This is a crop of a whole-slide image: an H&E-stained breast-cancer sentinel lymph node section at roughly 20× magnification (the crop spans about 0.25 mm).
Image:
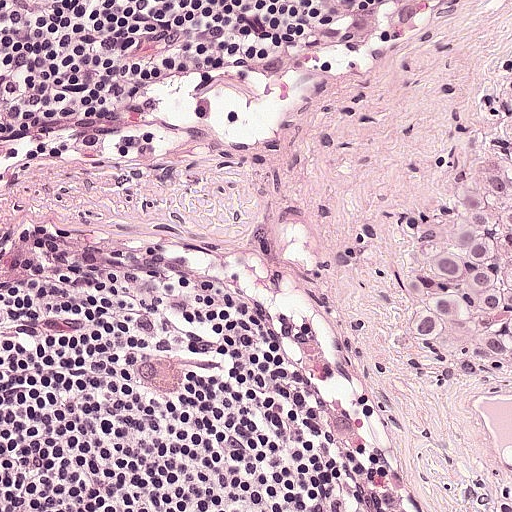
Question:
Is any metastatic breast cancer visible in this crop?
Answer:
Yes.
Metastatic tumour outline, simplified to 10 points and listed clockwise in crop pixels (x, y): (488, 153), (511, 163), (511, 390), (492, 381), (436, 372), (388, 351), (390, 308), (399, 290), (408, 231), (448, 173).
Tumour covers about 10% of the frame.